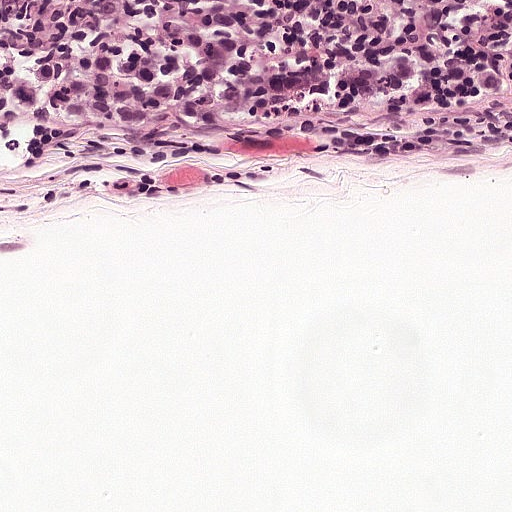
Lymph node section stained with H&E, from a whole-slide image of a breast-cancer sentinel node. Magnification about 20×, about 0.25 mm across the frame.
One metastatic tumour region; its boundary, reduced to 7 corners and listed clockwise: (0, 0), (335, 0), (378, 72), (380, 124), (332, 160), (228, 182), (2, 175).
Tumour covers about 25% of the frame.